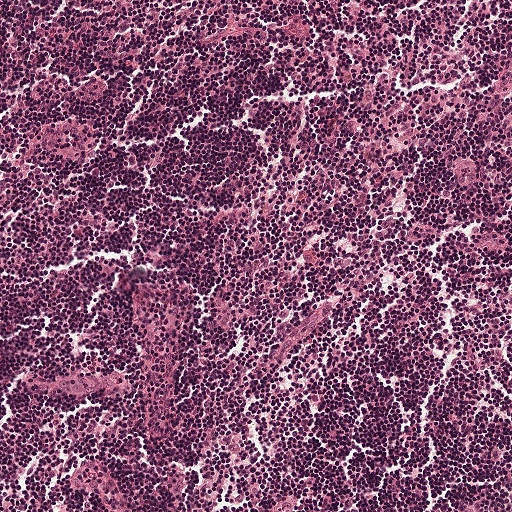
H&E-stained section of a sentinel lymph node (breast cancer), from a whole-slide image, viewed at about 10×: the field is about 0.5 mm across.
Question: Is any metastatic breast cancer visible in this crop?
Answer: No, this field holds no outlined metastasis.